Question: 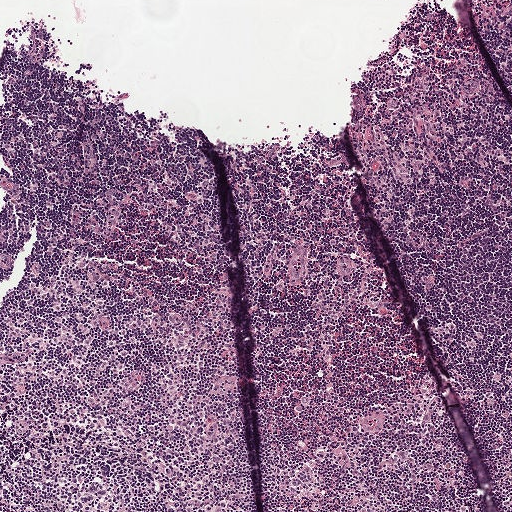
Which magnification is this H&E lymph node field most likely shown at?

Choices:
 (A) about 40×
 (B) about 10×
 (C) about 20×
 (D) about 2.5×
 (E) about 5×

Answer: (E) about 5×
Lymph node section stained with H&E, from a whole-slide image of a breast-cancer sentinel node. Magnification about 5×, about 1 mm across the frame.